Image:
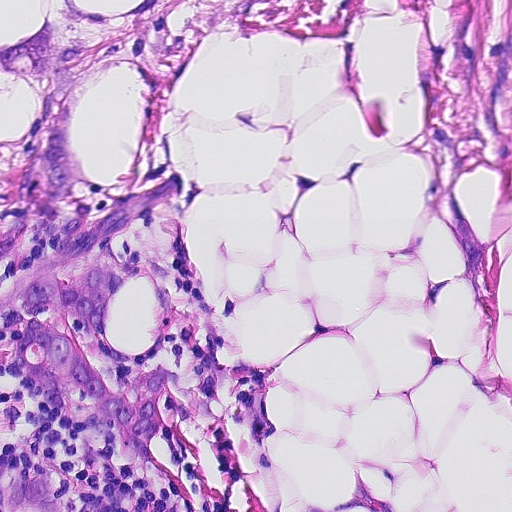
This is a crop of a whole-slide image: an H&E-stained breast-cancer sentinel lymph node section at roughly 20× magnification (the crop spans about 0.23 mm).
Question:
Describe where the metastatic carcinoma lies in this crop.
Answer:
Boundaries of two metastatic tumour regions, simplified and listed clockwise, largest first: region 1: (148, 252), (166, 268), (175, 310), (166, 314), (151, 285), (130, 278), (105, 314), (124, 353), (172, 368), (154, 436), (132, 449), (110, 511), (7, 511), (6, 471), (50, 464), (86, 490), (100, 448), (89, 407), (12, 368), (23, 326), (16, 306), (20, 284); region 2: (229, 0), (278, 0), (266, 6), (244, 11).
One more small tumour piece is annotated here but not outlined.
About 10% of the image area is annotated as tumour.